Image:
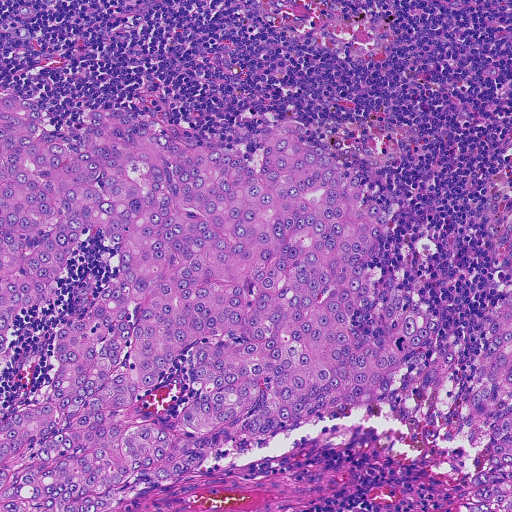
H&E-stained section of a sentinel lymph node (breast cancer), from a whole-slide image, viewed at about 10×: the field is about 0.46 mm across.
Question:
Trace the edge of each tumour region in this crop, as (x, y) pixel points.
Answer:
Outlines of two tumour regions, largest first (closed clockwise paths, crop pixels): region 1: (0, 90), (44, 108), (68, 142), (85, 113), (121, 105), (229, 136), (301, 125), (351, 152), (393, 210), (378, 260), (387, 278), (431, 312), (457, 360), (404, 408), (294, 427), (120, 504), (0, 511); region 2: (511, 253), (511, 511), (465, 511), (470, 483), (484, 448), (438, 442), (442, 421), (486, 338).
The annotated tumour makes up about 55% of the crop.